Question: 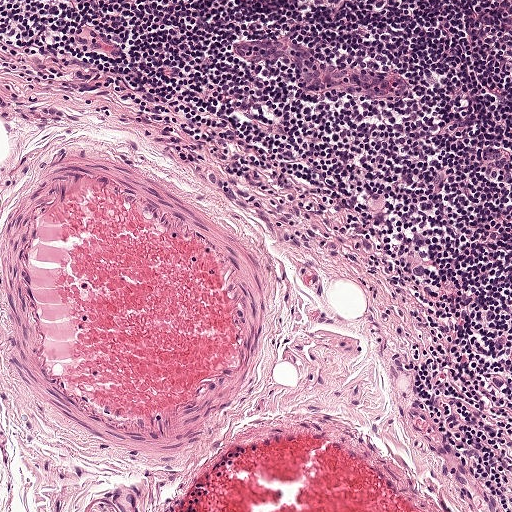
Lymph node section stained with H&E, from a whole-slide image of a breast-cancer sentinel node. Magnification about 10×, about 0.5 mm across the frame.
What fraction of the image area is metastatic tumour?

Choices:
 (A) about 5% or less
 (B) about 50% or more
 (C) none: no tumour is outlined
 (D) about 10% to 20%
 (E) about 25% to 45%

Answer: (C) none: no tumour is outlined
No metastatic tumour is outlined in this field.